This is a crop of a whole-slide image: an H&E-stained breast-cancer sentinel lymph node section at roughly 20× magnification (the crop spans about 0.23 mm).
Question: 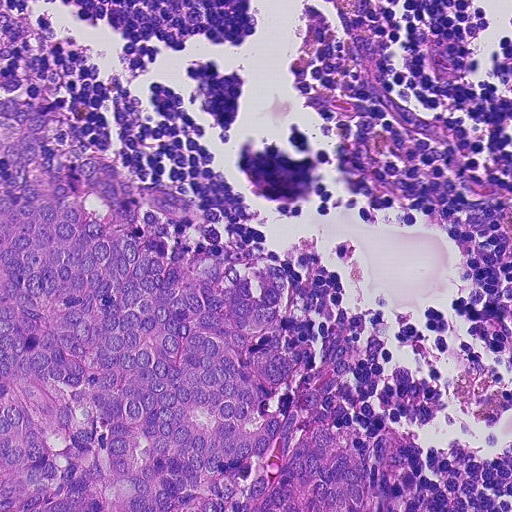
About how much of this crop is taken up by metastatic carcinoma?

Choices:
 (A) about 5% or less
 (B) about 25% to 45%
 (C) none: no tumour is outlined
 (D) about 50% or more
 (E) about 10% to 20%

Answer: (B) about 25% to 45%
About 45% of the field is tumour.
One metastatic tumour region; its boundary, reduced to 18 corners and listed clockwise: (0, 0), (34, 38), (48, 102), (69, 104), (135, 184), (201, 200), (222, 228), (285, 258), (298, 290), (289, 313), (301, 362), (363, 304), (356, 384), (366, 444), (382, 416), (411, 435), (449, 511), (0, 511).